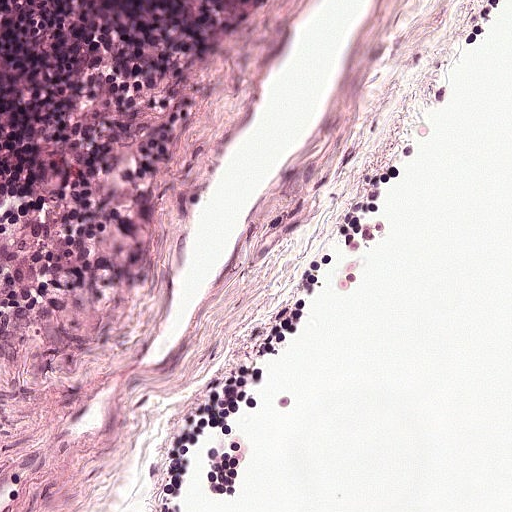
H&E-stained section of a sentinel lymph node (breast cancer), from a whole-slide image, viewed at about 20×: the field is about 0.25 mm across.
Question: Does this lymph node field contain metastatic tumour?
Answer: No. No metastatic tumour is outlined in this field.